Question: 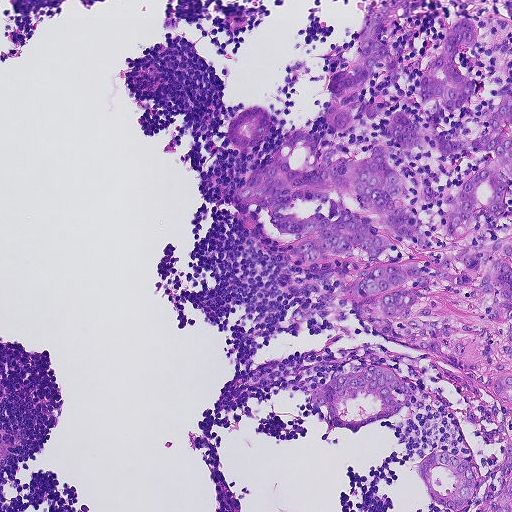
Lymph node section stained with H&E, from a whole-slide image of a breast-cancer sentinel node. Magnification about 10×, about 0.46 mm across the frame.
About how much of this crop is taken up by metastatic carcinoma?

Choices:
 (A) none: no tumour is outlined
 (B) about 10% to 20%
 (C) about 5% or less
 (D) about 25% to 45%
 (E) about 50% or more

Answer: (D) about 25% to 45%
Outlines of three tumour regions, largest first (closed clockwise paths, crop pixels): region 1: (390, 0), (418, 0), (384, 32), (396, 56), (364, 85), (380, 112), (352, 126), (350, 158), (371, 153), (394, 114), (421, 110), (452, 27), (508, 16), (511, 36), (460, 51), (477, 88), (442, 127), (475, 136), (511, 93), (511, 511), (477, 511), (477, 494), (451, 511), (416, 468), (444, 449), (492, 494), (502, 487), (510, 432), (498, 400), (361, 318), (358, 249), (306, 267), (292, 251), (310, 238), (230, 198), (292, 132), (336, 143), (320, 113), (328, 78), (358, 60); region 2: (371, 366), (389, 369), (406, 380), (410, 389), (408, 399), (401, 408), (393, 412), (384, 409), (373, 394), (363, 393), (346, 402), (346, 411), (339, 417), (314, 408), (309, 400), (311, 390), (335, 377), (352, 368); region 3: (245, 106), (256, 106), (266, 111), (268, 122), (266, 133), (260, 142), (252, 148), (240, 149), (230, 144), (227, 132), (229, 122).
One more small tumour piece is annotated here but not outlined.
About 25% of the field is tumour.